Lymph node section stained with H&E, from a whole-slide image of a breast-cancer sentinel node. Magnification about 10×, about 0.5 mm across the frame.
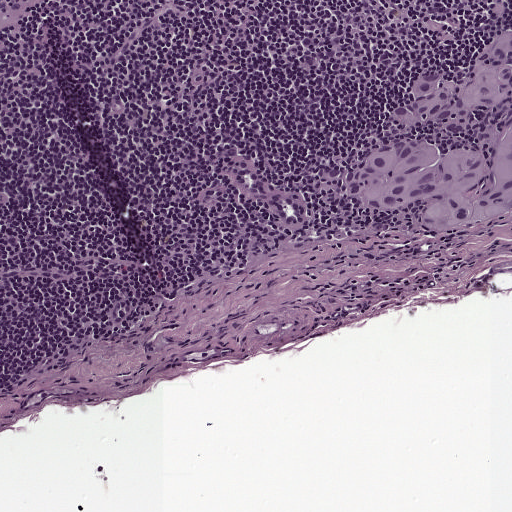
Tumour region outline (a closed clockwise path, crop pixels): (511, 23), (511, 212), (476, 228), (428, 232), (412, 208), (366, 212), (316, 179), (316, 164), (328, 158), (358, 153), (385, 139), (432, 136), (443, 127), (413, 124), (379, 131), (374, 117), (417, 70), (448, 75), (466, 54).
Tumour covers about 10% of the frame.